Image:
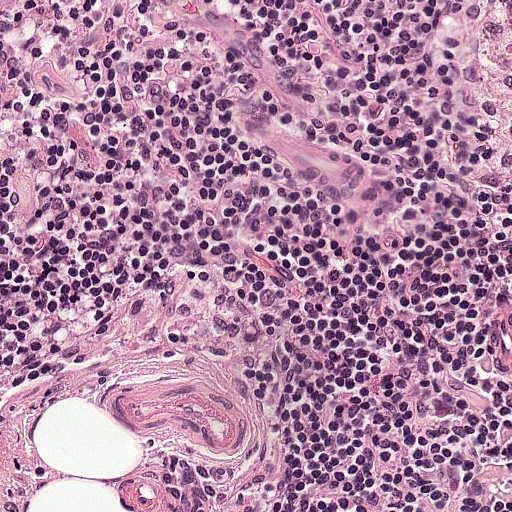
Lymph node section stained with H&E, from a whole-slide image of a breast-cancer sentinel node. Magnification about 20×, about 0.25 mm across the frame.
Question:
Which parts of this field are metastatic tumour?
Answer:
One metastatic tumour region; its boundary, reduced to 5 corners and listed clockwise: (0, 0), (339, 0), (150, 272), (96, 320), (2, 363).
The annotated tumour makes up about 30% of the crop.